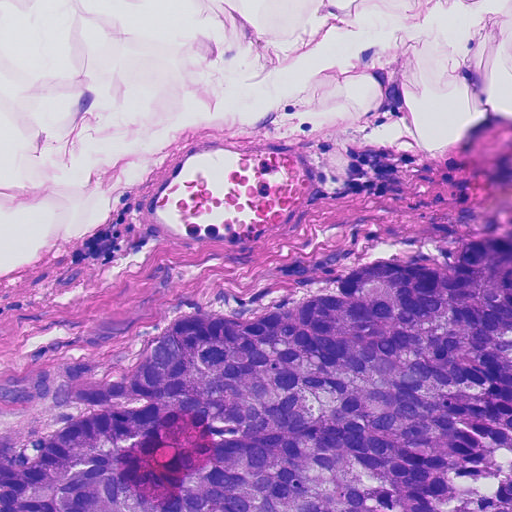
H&E-stained section of a sentinel lymph node (breast cancer), from a whole-slide image, viewed at about 20×: the field is about 0.23 mm across.
One metastatic tumour region; its boundary, reduced to 10 corners and listed clockwise: (508, 225), (511, 511), (0, 511), (0, 375), (82, 358), (110, 370), (176, 314), (323, 290), (360, 264), (446, 260).
About 40% of the image area is annotated as tumour.